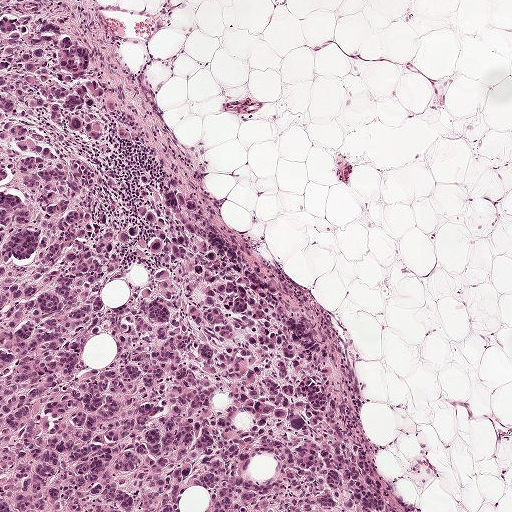
Lymph node section stained with H&E, from a whole-slide image of a breast-cancer sentinel node. Magnification about 5×, about 1 mm across the frame.
Question: Is any metastatic breast cancer visible in this crop?
Answer: Yes.
One metastatic tumour region; its boundary, reduced to 11 corners and listed clockwise: (0, 0), (34, 0), (90, 47), (176, 183), (315, 320), (399, 511), (210, 511), (211, 492), (190, 488), (181, 511), (0, 511).
Tumour covers about 45% of the frame.